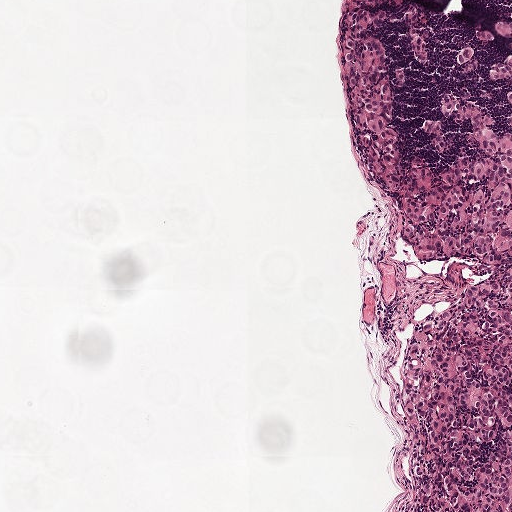
A 1-mm field of an H&E-stained sentinel lymph node from a breast-cancer patient (whole-slide image), shown at about 5×.
Question: Show where the tumour is in this image.
Answer: Outlines of two tumour regions, largest first (closed clockwise paths, crop pixels): region 1: (511, 0), (511, 511), (415, 511), (414, 436), (395, 414), (393, 390), (426, 319), (485, 280), (472, 259), (436, 263), (401, 248), (394, 207), (404, 171), (450, 156), (448, 142), (435, 151), (415, 136), (419, 116), (442, 94), (495, 94), (496, 83), (449, 62), (469, 29), (508, 20); region 2: (406, 0), (424, 20), (426, 50), (419, 66), (405, 50), (394, 24), (381, 19), (377, 22), (379, 36), (397, 69), (394, 114), (398, 183), (387, 194), (373, 190), (353, 159), (344, 106), (332, 72), (343, 2).
The annotated tumour makes up about 20% of the crop.